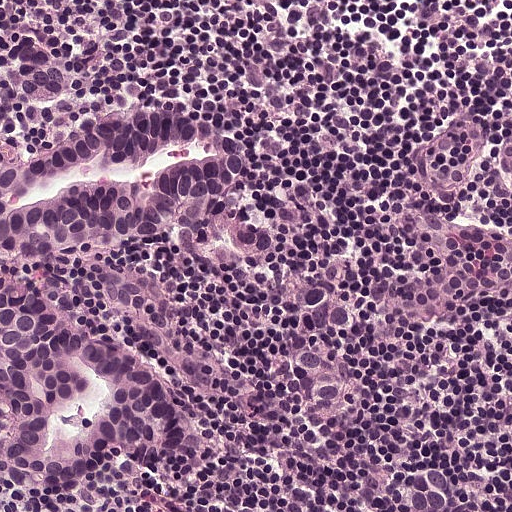
Lymph node section stained with H&E, from a whole-slide image of a breast-cancer sentinel node. Magnification about 20×, about 0.25 mm across the frame.
Boundaries of three metastatic tumour regions, simplified and listed clockwise, largest first: region 1: (132, 96), (192, 98), (249, 124), (256, 156), (252, 174), (240, 183), (188, 202), (144, 232), (67, 256), (10, 252), (2, 260), (0, 132); region 2: (20, 267), (156, 364), (180, 413), (186, 446), (148, 456), (100, 449), (72, 470), (0, 463), (0, 268); region 3: (104, 258), (114, 264), (122, 263), (140, 272), (163, 308), (182, 322), (198, 343), (207, 361), (210, 379), (209, 390), (196, 390), (176, 374), (156, 350), (139, 339), (127, 317), (95, 294), (82, 280), (90, 264), (97, 259).
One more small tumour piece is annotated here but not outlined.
Tumour covers about 25% of the frame.